H&E-stained section of a sentinel lymph node (breast cancer), from a whole-slide image, viewed at about 2.5×: the field is about 2.0 mm across.
Image:
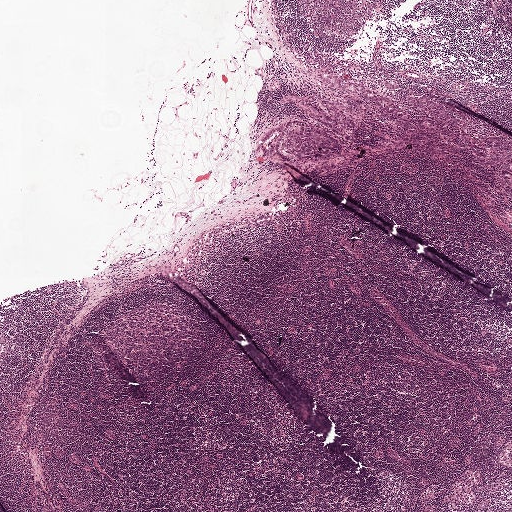
Question:
Show where the tumour is in this image.
Answer:
Six metastatic tumour regions, each outlined as a closed clockwise path in crop pixels (x, y), largest first: region 1: (295, 119), (308, 124), (336, 139), (341, 146), (340, 154), (321, 162), (304, 162), (285, 168), (263, 160), (257, 143), (266, 130), (284, 121); region 2: (428, 120), (446, 129), (467, 134), (476, 139), (494, 136), (511, 139), (511, 197), (505, 192), (502, 186), (500, 179), (500, 167), (480, 166), (468, 150), (426, 135), (417, 126), (417, 121); region 3: (309, 93), (318, 99), (337, 99), (344, 105), (345, 98), (355, 98), (360, 101), (363, 116), (359, 128), (349, 134), (351, 137), (349, 140), (344, 140), (327, 128), (306, 117), (293, 105), (279, 102), (280, 97), (286, 94); region 4: (321, 68), (365, 87), (381, 91), (400, 106), (405, 114), (404, 117), (396, 118), (382, 112), (360, 96), (340, 91), (317, 77), (317, 72); region 5: (424, 95), (463, 111), (469, 118), (468, 128), (463, 129), (450, 127), (428, 118), (410, 106), (407, 99), (408, 96); region 6: (386, 80), (390, 82), (391, 84), (393, 83), (396, 84), (399, 84), (399, 88), (391, 90), (388, 90), (385, 88), (383, 86), (383, 82).
Tumour covers about 5% of the frame.